Question: 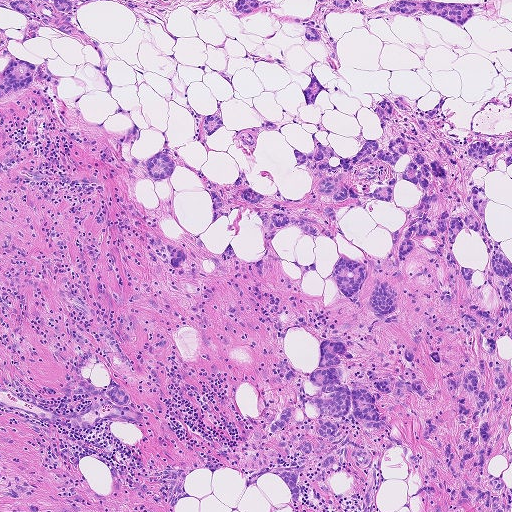
A 0.93-mm field of an H&E-stained sentinel lymph node from a breast-cancer patient (whole-slide image), shown at about 5×.
About how much of this crop is taken up by metastatic carcinoma?

Choices:
 (A) none: no tumour is outlined
 (B) about 5% or less
 (C) about 25% to 45%
 (D) about 10% to 20%
 (E) about 50% or more

Answer: (C) about 25% to 45%
About 30% of the field is tumour.
Boundaries of seven metastatic tumour regions, simplified and listed clockwise, largest first: region 1: (408, 135), (449, 173), (448, 209), (479, 185), (508, 259), (511, 511), (438, 511), (353, 420), (343, 464), (292, 511), (277, 476), (245, 480), (314, 427), (263, 432), (298, 398), (275, 358), (306, 374), (336, 335), (364, 386), (432, 335), (455, 374), (471, 350), (453, 278), (416, 250), (390, 327), (366, 284), (302, 290), (289, 261), (329, 274), (327, 236), (268, 246), (240, 208), (206, 228), (198, 178), (143, 166), (167, 148), (299, 198), (310, 174), (290, 147); region 2: (0, 0), (95, 0), (79, 8), (81, 27), (98, 43), (109, 65), (113, 96), (141, 132), (140, 142), (123, 145), (114, 142), (113, 134), (79, 116), (72, 103), (56, 98), (46, 87), (31, 86), (0, 97); region 3: (233, 0), (262, 0), (281, 16), (297, 18), (311, 16), (313, 0), (362, 0), (369, 7), (388, 0), (479, 2), (483, 5), (474, 10), (471, 20), (462, 28), (433, 15), (423, 16), (422, 22), (402, 15), (364, 19), (358, 10), (330, 13), (324, 20), (322, 35), (328, 55), (315, 62), (313, 74), (329, 90), (319, 92), (313, 105), (308, 104), (304, 99), (301, 88), (306, 88), (307, 69), (311, 61), (303, 44), (302, 25), (258, 15), (232, 13), (230, 5); region 4: (82, 374), (92, 382), (107, 387), (109, 383), (119, 387), (130, 398), (131, 406), (141, 411), (147, 425), (120, 421), (104, 423), (90, 430), (59, 424), (14, 410), (0, 409), (0, 386), (55, 412), (84, 410), (96, 399), (94, 397), (81, 401), (62, 400), (61, 393), (68, 381); region 5: (220, 113), (223, 125), (239, 130), (258, 127), (266, 120), (279, 123), (278, 129), (266, 131), (261, 135), (255, 143), (254, 154), (248, 161), (236, 148), (235, 136), (237, 132), (222, 128), (208, 137), (202, 136), (199, 130), (197, 115); region 6: (480, 138), (510, 143), (511, 141), (511, 162), (507, 169), (506, 157), (490, 156), (475, 159), (464, 149), (475, 139); region 7: (172, 244), (188, 252), (187, 266), (180, 273), (171, 270), (166, 247).